This is a crop of a whole-slide image: an H&E-stained breast-cancer sentinel lymph node section at roughly 10× magnification (the crop spans about 0.46 mm).
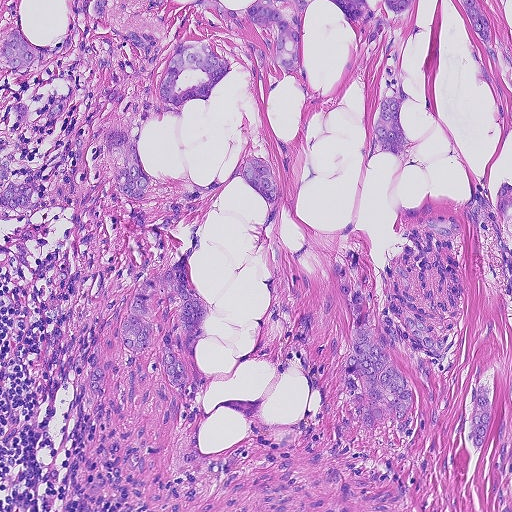
Four metastatic tumour regions, each outlined as a closed clockwise path in crop pixels (x, y), largest first: region 1: (77, 0), (159, 0), (149, 90), (192, 36), (231, 65), (140, 131), (148, 174), (212, 182), (263, 154), (294, 225), (367, 258), (381, 308), (400, 208), (461, 217), (458, 348), (492, 386), (474, 469), (466, 384), (396, 347), (418, 436), (358, 437), (335, 278), (238, 178), (187, 258), (196, 344), (169, 300), (178, 402), (156, 340), (120, 347), (102, 408), (85, 394), (151, 265), (133, 198), (104, 182), (2, 216), (0, 19), (50, 46); region 2: (320, 0), (416, 0), (405, 22), (398, 68), (406, 95), (412, 98), (399, 106), (404, 137), (419, 143), (403, 166), (392, 156), (376, 158), (363, 165), (359, 151), (375, 125), (380, 110), (385, 44), (364, 48), (339, 8); region 3: (208, 0), (232, 4), (254, 0), (318, 0), (304, 15), (301, 36), (306, 76), (284, 77), (272, 59), (272, 37), (250, 30), (228, 30), (210, 17), (198, 12); region 4: (453, 0), (508, 0), (508, 12), (511, 25), (511, 65), (490, 62), (479, 52), (474, 37).
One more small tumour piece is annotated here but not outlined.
Tumour covers about 35% of the frame.